Lymph node section stained with H&E, from a whole-slide image of a breast-cancer sentinel node. Magnification about 2.5×, about 1.9 mm across the frame.
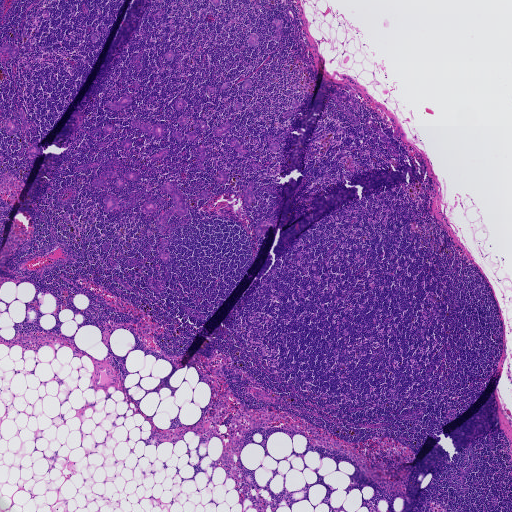
The eight largest tumour regions' boundaries, simplified and listed clockwise, largest first: region 1: (171, 181), (182, 185), (178, 189), (185, 201), (187, 211), (187, 213), (182, 215), (175, 213), (169, 218), (165, 232), (163, 234), (160, 233), (157, 227), (157, 222), (165, 212), (174, 206), (172, 196), (162, 191), (161, 189), (164, 184); region 2: (133, 120), (139, 120), (141, 125), (147, 123), (152, 125), (160, 123), (164, 125), (165, 128), (162, 138), (152, 136), (150, 134), (145, 134), (139, 129), (134, 126), (132, 123); region 3: (336, 90), (351, 95), (358, 102), (358, 108), (356, 109), (342, 100), (340, 100), (336, 104), (332, 98), (334, 91); region 4: (271, 218), (276, 224), (274, 228), (269, 229), (267, 234), (262, 236), (258, 236), (255, 229), (258, 223); region 5: (123, 96), (126, 96), (130, 97), (132, 100), (132, 102), (130, 104), (116, 111), (114, 111), (108, 107), (106, 104), (107, 102), (118, 102); region 6: (162, 238), (164, 238), (169, 241), (169, 244), (168, 247), (166, 248), (164, 250), (168, 253), (170, 258), (170, 260), (168, 262), (166, 262), (161, 260), (160, 258), (158, 255), (158, 249), (160, 244), (159, 239); region 7: (108, 171), (116, 173), (117, 175), (116, 177), (113, 178), (108, 177), (106, 178), (107, 184), (107, 186), (101, 186), (93, 185), (92, 184), (93, 181), (95, 179), (102, 178), (100, 176), (100, 173); region 8: (252, 181), (254, 184), (253, 191), (254, 199), (254, 201), (252, 206), (248, 207), (246, 206), (245, 204), (244, 196), (241, 195), (241, 193), (242, 192), (244, 194), (245, 197), (248, 190), (248, 184), (249, 182).
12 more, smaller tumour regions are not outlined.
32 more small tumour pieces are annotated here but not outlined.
Under 5% of this field is tumour.